Image:
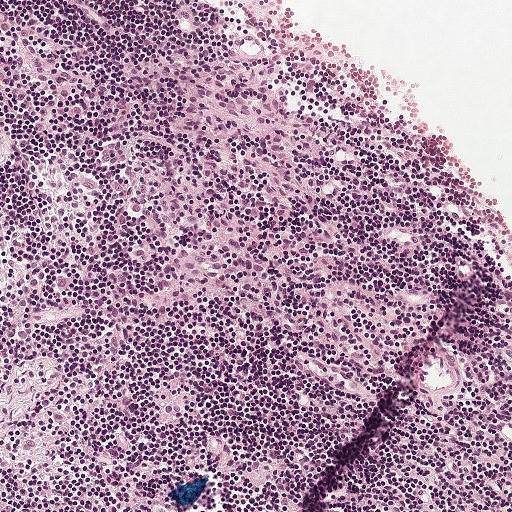
This is a crop of a whole-slide image: an H&E-stained breast-cancer sentinel lymph node section at roughly 10× magnification (the crop spans about 0.5 mm).
Question:
Does this lymph node field contain metastatic tumour?
Answer:
No, this field holds no outlined metastasis.